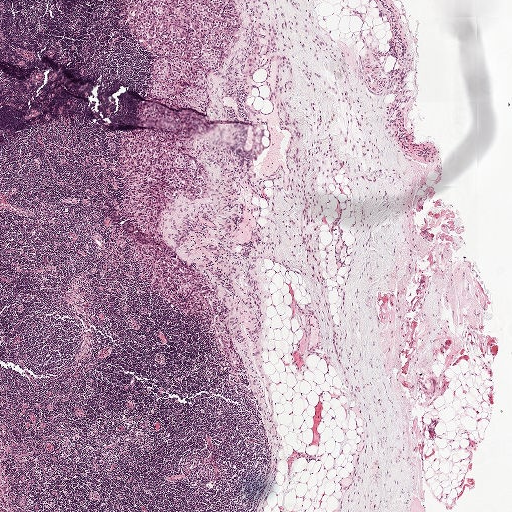
H&E-stained section of a sentinel lymph node (breast cancer), from a whole-slide image, viewed at about 2.5×: the field is about 2.0 mm across.
Boundaries of three metastatic tumour regions, simplified and listed clockwise, largest first: region 1: (235, 0), (239, 38), (220, 67), (207, 73), (205, 113), (162, 104), (150, 95), (155, 56), (128, 29), (125, 1); region 2: (130, 130), (166, 132), (182, 138), (187, 153), (202, 164), (207, 183), (200, 200), (189, 200), (179, 194), (164, 208), (160, 215), (163, 238), (160, 242), (126, 210), (120, 137); region 3: (139, 241), (157, 248), (160, 248), (159, 244), (165, 245), (214, 285), (225, 307), (233, 348), (240, 355), (243, 368), (236, 367), (220, 348), (214, 334), (211, 309), (188, 315), (179, 312), (158, 292), (135, 248).
The annotated tumour makes up about 5% of the crop.